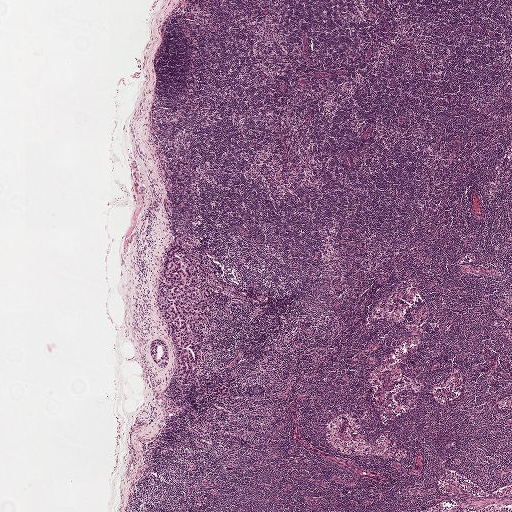
H&E-stained section of a sentinel lymph node (breast cancer), from a whole-slide image, viewed at about 2.5×: the field is about 2.0 mm across.
Boundaries of three metastatic tumour regions, simplified and listed clockwise, largest first: region 1: (181, 226), (187, 235), (201, 241), (195, 253), (201, 268), (235, 286), (235, 292), (243, 292), (250, 302), (233, 306), (227, 317), (225, 308), (232, 300), (210, 292), (219, 313), (217, 329), (205, 338), (209, 354), (192, 387), (179, 376), (177, 345), (161, 317), (156, 296); region 2: (156, 339), (164, 340), (169, 347), (170, 362), (164, 369), (160, 369), (150, 358), (149, 345), (151, 342); region 3: (216, 385), (221, 385), (230, 388), (233, 397), (229, 399), (220, 399), (217, 398), (215, 394), (211, 391), (212, 388).
Region 2 encloses a non-tumour hole of about 15% of its area.
About 5% of this field is tumour.